Question: 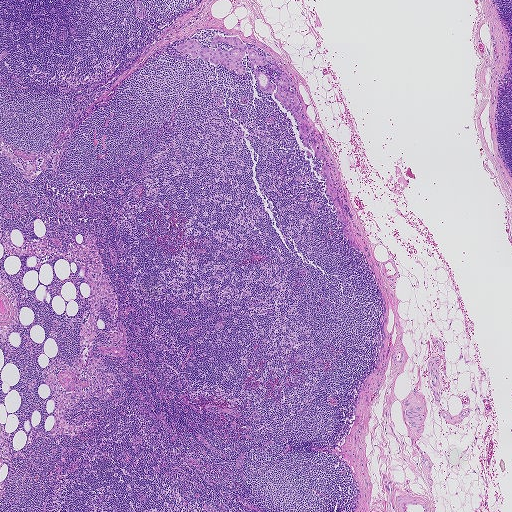
About what magnification does this crop show?

Choices:
 (A) about 20×
 (B) about 5×
 (C) about 40×
 (D) about 2.5×
 (E) about 10×

Answer: (D) about 2.5×
Lymph node section stained with H&E, from a whole-slide image of a breast-cancer sentinel node. Magnification about 2.5×, about 1.9 mm across the frame.
One annotated tumour region covers under 5% of the frame and lies mostly in its top half.
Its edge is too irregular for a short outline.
Under 5% of this field is tumour.